Question: 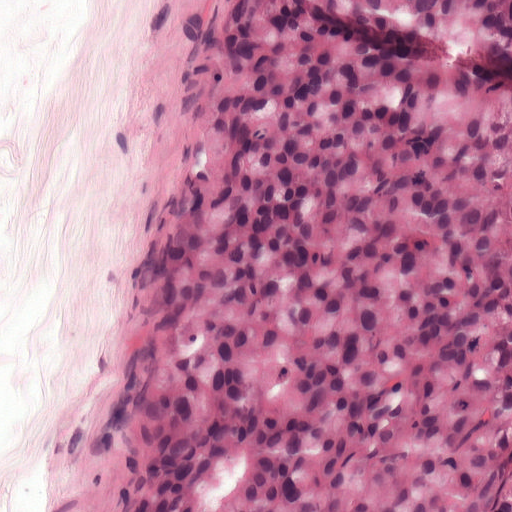
About what magnification does this crop show?

Choices:
 (A) about 40×
 (B) about 2.5×
 (C) about 20×
 (D) about 10×
 (E) about 5×

Answer: (C) about 20×
Lymph node section stained with H&E, from a whole-slide image of a breast-cancer sentinel node. Magnification about 20×, about 0.25 mm across the frame.
Tumour region outline (a closed clockwise path, crop pixels): (159, 0), (511, 0), (511, 511), (65, 511), (140, 182).
The annotated tumour makes up about 75% of the crop.
Question: 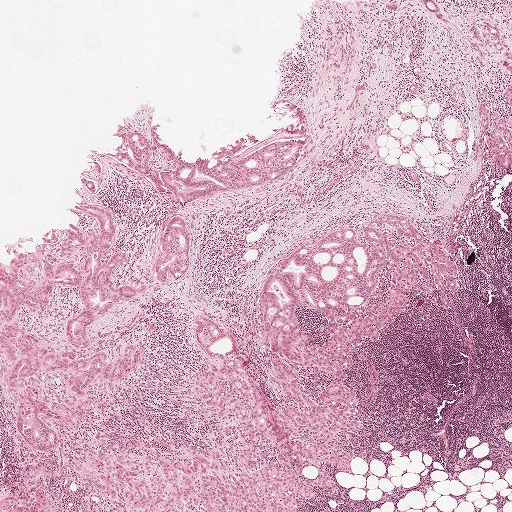
About what magnification does this crop show?

Choices:
 (A) about 20×
 (B) about 10×
 (C) about 40×
 (D) about 2.5×
 (E) about 5×

Answer: (D) about 2.5×
This is a crop of a whole-slide image: an H&E-stained breast-cancer sentinel lymph node section at roughly 2.5× magnification (the crop spans about 2.0 mm).
Metastatic tumour is annotated in this field.
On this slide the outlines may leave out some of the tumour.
Boundaries of two metastatic tumour regions, simplified and listed clockwise, largest first: region 1: (352, 224), (358, 241), (371, 253), (376, 265), (375, 288), (357, 307), (336, 318), (306, 308), (298, 311), (298, 319), (313, 334), (314, 349), (310, 363), (296, 365), (282, 358), (259, 327), (260, 284), (281, 259); region 2: (162, 449), (187, 461), (195, 453), (213, 459), (217, 470), (230, 479), (238, 478), (267, 462), (277, 465), (298, 498), (295, 511), (127, 511), (117, 466), (120, 457), (148, 458).
The annotated tumour makes up about 5% of the crop.
Question: 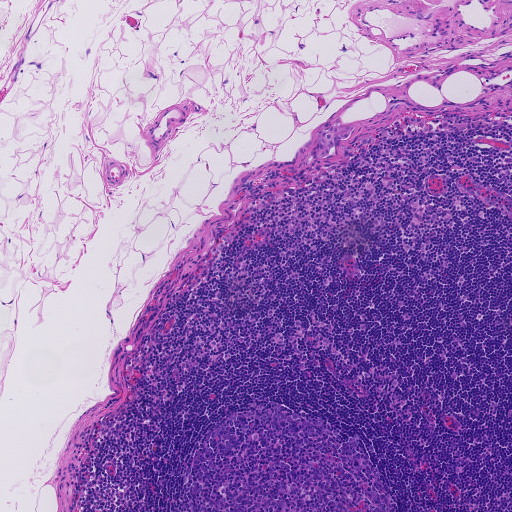
About what magnification does this crop show?

Choices:
 (A) about 20×
 (B) about 2.5×
 (C) about 5×
 (D) about 10×
 (E) about 40×

Answer: (C) about 5×
H&E-stained section of a sentinel lymph node (breast cancer), from a whole-slide image, viewed at about 5×: the field is about 0.93 mm across.
The outlined metastatic tumour's edge, as a closed clockwise path of 10 points: (343, 124), (356, 126), (349, 138), (337, 143), (328, 155), (316, 159), (311, 159), (309, 151), (315, 138), (316, 132).
Tumour covers under 5% of the frame.
Question: 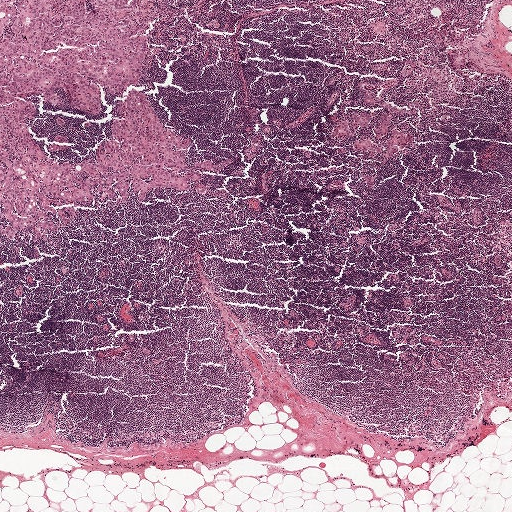
About what magnification does this crop show?

Choices:
 (A) about 10×
 (B) about 40×
 (C) about 2.5×
 (D) about 20×
 (E) about 5×

Answer: (C) about 2.5×
A 2.0-mm field of an H&E-stained sentinel lymph node from a breast-cancer patient (whole-slide image), shown at about 2.5×.
Metastatic tumour is annotated in this field.
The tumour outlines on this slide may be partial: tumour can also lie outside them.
Outlines of seven tumour regions, largest first (closed clockwise paths, crop pixels): region 1: (0, 0), (55, 0), (55, 16), (74, 0), (89, 13), (97, 0), (138, 0), (130, 6), (109, 10), (148, 36), (140, 74), (117, 95), (97, 82), (94, 113), (64, 87), (54, 88), (60, 103), (34, 95), (30, 134), (58, 163), (97, 156), (139, 88), (191, 137), (178, 172), (203, 179), (155, 186), (140, 200), (131, 184), (126, 203), (100, 200), (95, 186), (74, 221), (53, 215), (59, 231), (47, 240), (26, 228), (0, 240); region 2: (401, 130), (410, 133), (412, 140), (410, 144), (401, 143), (400, 145), (403, 146), (405, 149), (388, 157), (385, 155), (386, 146), (393, 131); region 3: (386, 111), (389, 113), (390, 125), (385, 136), (376, 138), (373, 135), (373, 130), (381, 114); region 4: (369, 140), (382, 147), (384, 150), (384, 152), (382, 154), (376, 154), (372, 156), (370, 154), (372, 149), (366, 152), (358, 150), (354, 147), (354, 141); region 5: (345, 118), (348, 119), (351, 127), (351, 136), (341, 136), (331, 139), (329, 138), (330, 132), (339, 124), (341, 121); region 6: (366, 111), (370, 114), (369, 127), (361, 128), (356, 125), (351, 117), (351, 112), (360, 113); region 7: (209, 160), (214, 162), (214, 163), (213, 169), (211, 170), (199, 168), (195, 166), (196, 163), (205, 162).
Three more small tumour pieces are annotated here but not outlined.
The annotated tumour makes up about 10% of the crop.